This is a crop of a whole-slide image: an H&E-stained breast-cancer sentinel lymph node section at roughly 10× magnification (the crop spans about 0.5 mm).
Question: 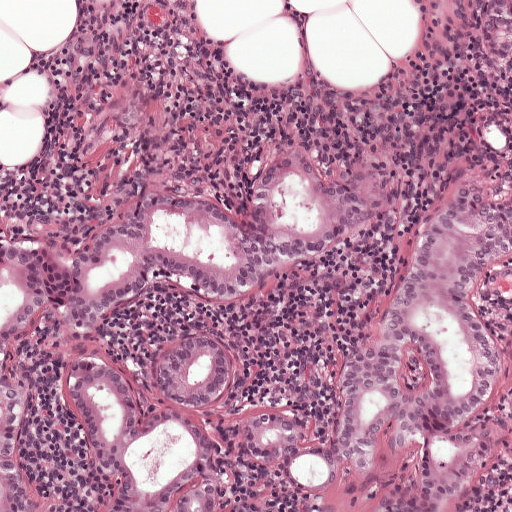
Roughly what share of this field is metastatic tumour?

Choices:
 (A) about 50% or more
 (B) about 5% or less
 (C) about 25% to 45%
 (D) about 10% to 20%
 (E) none: no tumour is outlined

Answer: (A) about 50% or more
Tumour region outline (a closed clockwise path, crop pixels): (511, 131), (511, 437), (476, 511), (0, 511), (1, 236), (62, 256), (111, 220), (212, 200), (257, 156), (322, 159), (366, 196), (350, 255), (303, 297), (243, 310), (230, 369), (292, 376), (346, 348), (392, 224), (424, 175).
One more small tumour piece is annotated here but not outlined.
About 55% of the field is tumour.